Question: 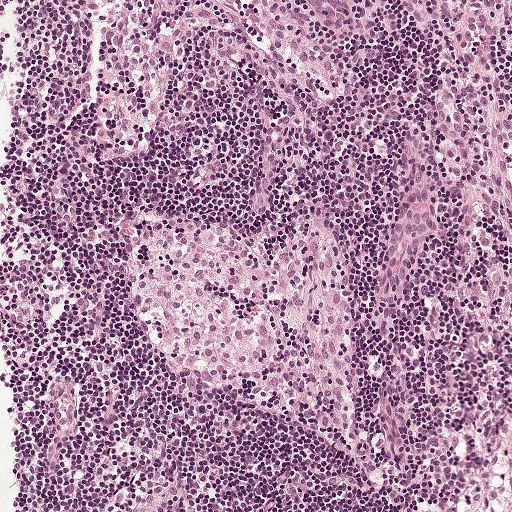
About what magnification does this crop show?

Choices:
 (A) about 40×
 (B) about 5×
 (C) about 10×
 (D) about 2.5×
 (E) about 20×

Answer: (C) about 10×
H&E-stained section of a sentinel lymph node (breast cancer), from a whole-slide image, viewed at about 10×: the field is about 0.5 mm across.